H&E-stained section of a sentinel lymph node (breast cancer), from a whole-slide image, viewed at about 5×: the field is about 1 mm across.
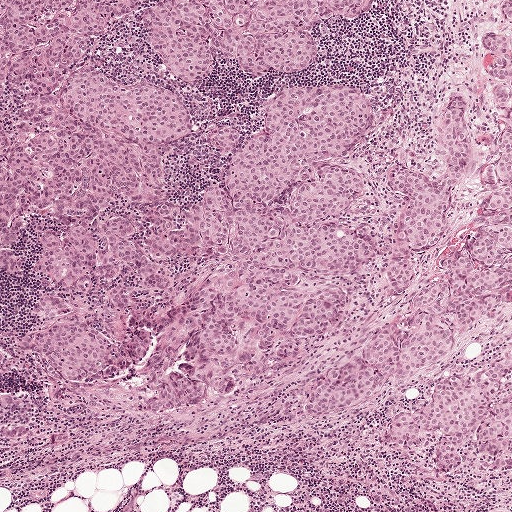
Question: Where is the metastatic tumour in this field? Give each region's outline as (x, y) pixel points.
Answer: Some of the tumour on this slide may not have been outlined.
Outlines of two tumour regions, largest first (closed clockwise paths, crop pixels): region 1: (0, 0), (376, 0), (355, 21), (315, 23), (317, 60), (296, 72), (243, 75), (217, 48), (185, 84), (154, 63), (134, 20), (95, 30), (82, 44), (89, 78), (180, 92), (194, 113), (168, 155), (176, 194), (155, 217), (132, 200), (120, 214), (39, 216), (27, 276), (0, 273); region 2: (511, 29), (511, 310), (482, 313), (431, 372), (312, 421), (302, 401), (338, 365), (370, 359), (376, 341), (410, 315), (417, 288), (439, 277), (444, 256), (476, 232), (491, 194), (488, 167), (499, 158), (497, 141), (508, 124), (494, 82), (483, 75), (490, 53), (480, 40).
The annotated tumour makes up about 25% of the crop.